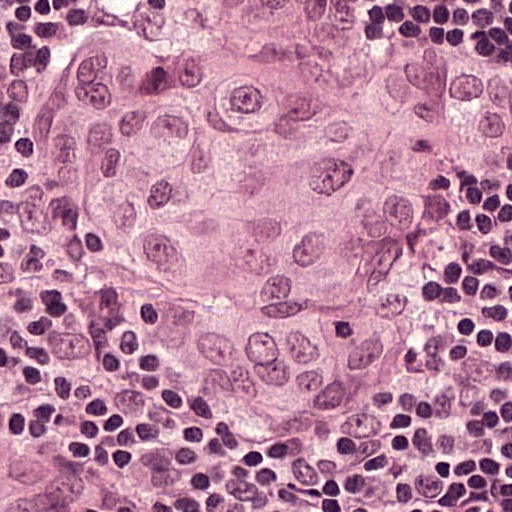
Lymph node section stained with H&E, from a whole-slide image of a breast-cancer sentinel node. Magnification about 40×, about 0.12 mm across the frame.
This field holds annotated metastatic tumour.
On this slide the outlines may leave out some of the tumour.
Outlines of two tumour regions, largest first (closed clockwise paths, crop pixels): region 1: (419, 0), (469, 27), (511, 33), (511, 216), (435, 318), (395, 341), (372, 415), (338, 449), (258, 453), (178, 426), (116, 329), (116, 306), (47, 261), (2, 198), (2, 113), (19, 67), (110, 5); region 2: (0, 422), (70, 454), (76, 460), (82, 460), (82, 466), (87, 466), (87, 477), (93, 483), (99, 483), (110, 511), (0, 511).
About 70% of the image area is annotated as tumour.